Image:
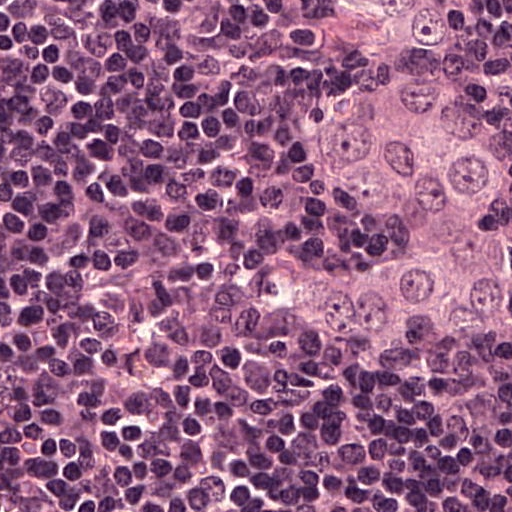
H&E-stained section of a sentinel lymph node (breast cancer), from a whole-slide image, viewed at about 40×: the field is about 0.12 mm across.
Question:
Show where the tumour is in this image.
Answer:
The outlined metastatic tumour's edge, as a closed clockwise path of 21 points: (426, 0), (434, 15), (492, 147), (487, 201), (511, 242), (510, 308), (478, 356), (413, 375), (344, 376), (282, 335), (268, 303), (287, 275), (372, 246), (372, 225), (313, 196), (304, 177), (294, 135), (301, 104), (353, 49), (348, 21), (311, 1).
About 25% of this field is tumour.